Lymph node section stained with H&E, from a whole-slide image of a breast-cancer sentinel node. Magnification about 10×, about 0.5 mm across the frame.
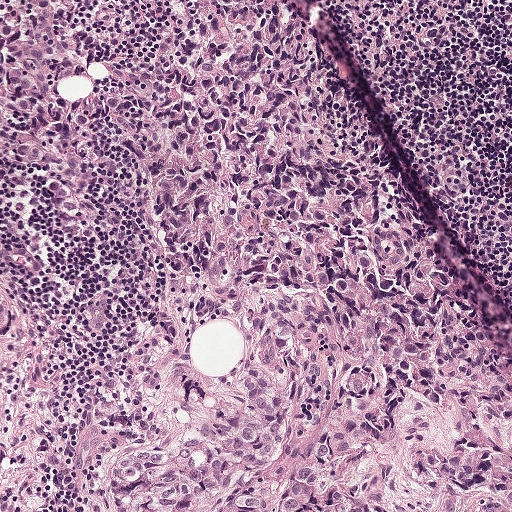
The outlined metastatic tumour's edge, as a closed clockwise path of 7 points: (0, 0), (257, 0), (367, 138), (471, 319), (505, 344), (511, 511), (0, 511).
About 85% of this field is tumour.